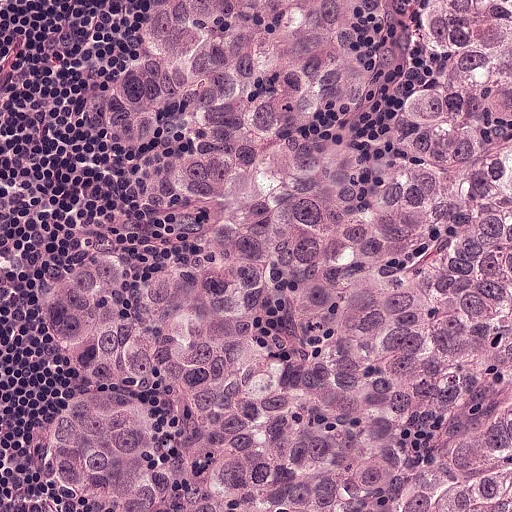
A 0.25-mm field of an H&E-stained sentinel lymph node from a breast-cancer patient (whole-slide image), shown at about 20×.
One metastatic tumour region; its boundary, reduced to 9 corners and listed clockwise: (511, 0), (511, 511), (48, 511), (36, 474), (36, 312), (82, 210), (110, 73), (136, 50), (133, 2).
About 85% of the image area is annotated as tumour.